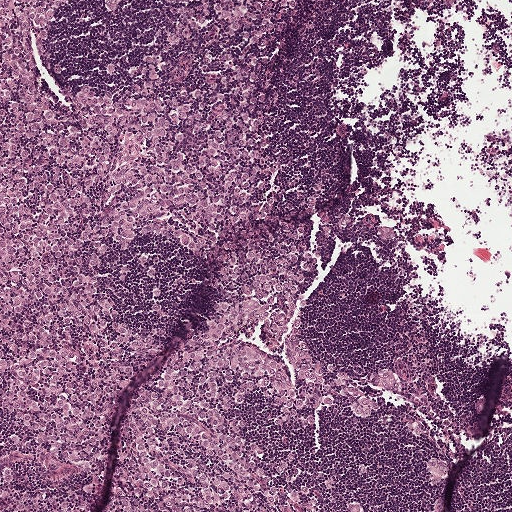
This is a crop of a whole-slide image: an H&E-stained breast-cancer sentinel lymph node section at roughly 5× magnification (the crop spans about 1 mm).
This field holds annotated metastatic tumour.
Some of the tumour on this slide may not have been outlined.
Metastatic tumour outline, simplified to 39 points and listed clockwise in crop pixels (x, y): (0, 0), (73, 0), (32, 60), (61, 108), (71, 92), (124, 93), (122, 71), (164, 47), (167, 0), (302, 0), (271, 123), (313, 210), (302, 338), (386, 415), (372, 428), (314, 409), (284, 433), (235, 396), (227, 429), (346, 510), (101, 511), (134, 399), (208, 321), (213, 286), (243, 245), (260, 229), (310, 224), (303, 210), (246, 218), (201, 262), (172, 245), (110, 253), (96, 292), (147, 326), (151, 353), (111, 411), (105, 487), (88, 511), (0, 511).
About 50% of the image area is annotated as tumour.